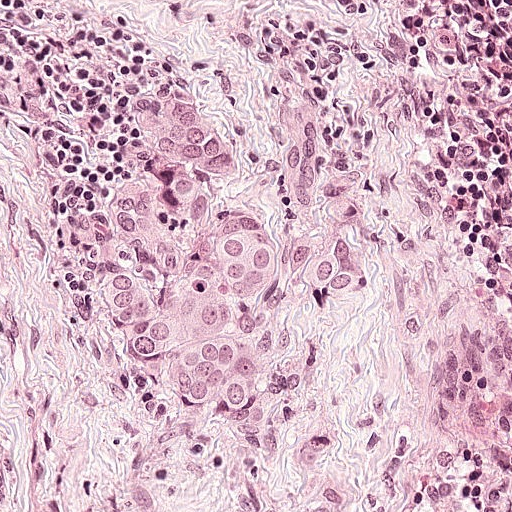
A 0.25-mm field of an H&E-stained sentinel lymph node from a breast-cancer patient (whole-slide image), shown at about 20×.
Tumour region outline (a closed clockwise path, crop pixels): (206, 68), (240, 98), (256, 142), (300, 112), (322, 112), (352, 137), (370, 196), (372, 278), (352, 344), (304, 410), (300, 444), (379, 510), (7, 511), (42, 421), (95, 366), (104, 342), (111, 130), (142, 80).
About 40% of the image area is annotated as tumour.